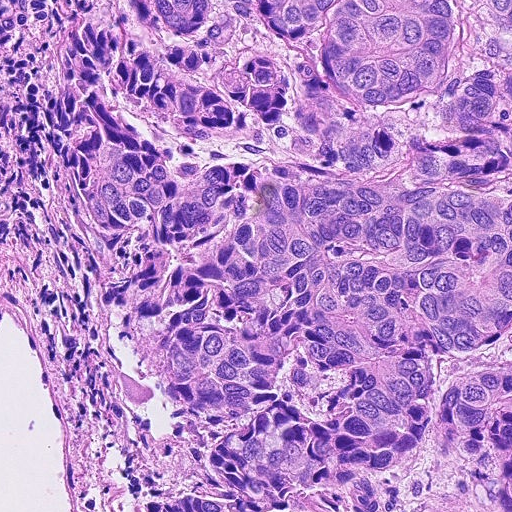
H&E-stained section of a sentinel lymph node (breast cancer), from a whole-slide image, viewed at about 20×: the field is about 0.23 mm across.
Tumour region outline (a closed clockwise path, crop pixels): (65, 0), (511, 0), (511, 511), (139, 511), (122, 497), (230, 498), (199, 476), (183, 435), (145, 420), (121, 389), (110, 351), (124, 310), (68, 172), (62, 132), (76, 56).
Tumour covers about 80% of the frame.